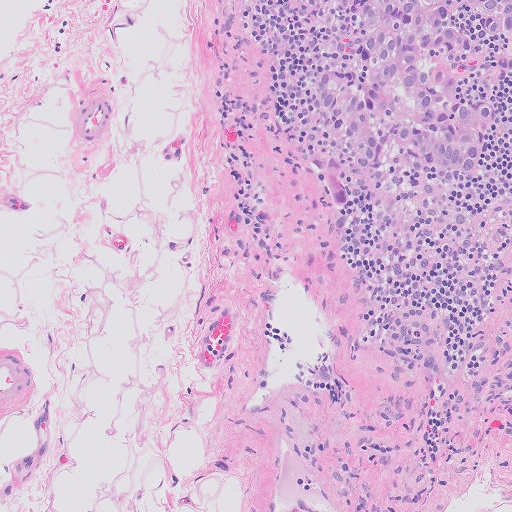
This is a crop of a whole-slide image: an H&E-stained breast-cancer sentinel lymph node section at roughly 10× magnification (the crop spans about 0.51 mm).
Question: Show where the tumour is in this image.
Answer: One metastatic tumour region; its boundary, reduced to 22 corners and listed clockwise: (363, 0), (511, 0), (511, 78), (492, 92), (466, 84), (464, 96), (491, 108), (480, 176), (455, 182), (416, 166), (388, 167), (367, 183), (356, 178), (343, 214), (330, 208), (315, 182), (322, 171), (348, 164), (310, 90), (315, 76), (354, 65), (352, 37).
About 10% of this field is tumour.